Question: 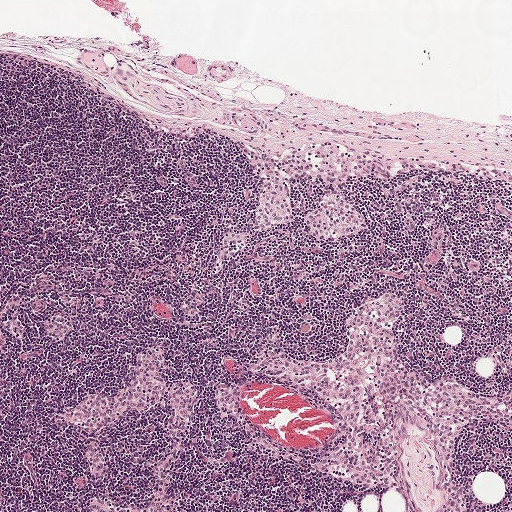
Which magnification is this H&E lymph node field most likely shown at?

Choices:
 (A) about 5×
 (B) about 40×
 (C) about 20×
 (D) about 10×
 (E) about 2.5×

Answer: (A) about 5×
H&E-stained section of a sentinel lymph node (breast cancer), from a whole-slide image, viewed at about 5×: the field is about 1 mm across.